A 1-mm field of an H&E-stained sentinel lymph node from a breast-cancer patient (whole-slide image), shown at about 5×.
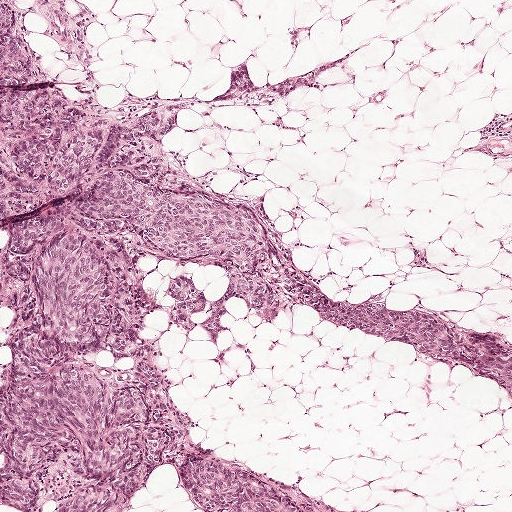
This field holds annotated metastatic tumour.
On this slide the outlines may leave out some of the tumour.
The outlined metastatic tumour's edge, as a closed clockwise path of 23 points: (0, 0), (135, 0), (106, 36), (106, 66), (138, 127), (187, 164), (275, 204), (331, 284), (387, 292), (435, 322), (511, 330), (511, 402), (312, 316), (219, 311), (200, 343), (160, 338), (160, 373), (181, 418), (328, 511), (197, 511), (163, 487), (153, 511), (10, 511).
About 45% of the image area is annotated as tumour.